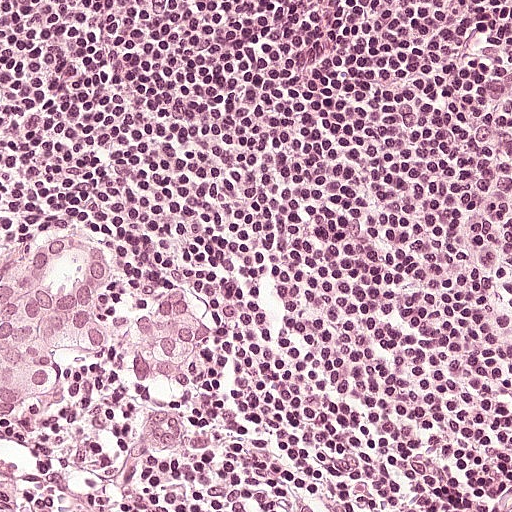
H&E-stained section of a sentinel lymph node (breast cancer), from a whole-slide image, viewed at about 20×: the field is about 0.25 mm across.
Tumour region outline (a closed clockwise path, crop pixels): (88, 233), (100, 238), (114, 264), (106, 310), (120, 316), (138, 314), (167, 290), (188, 291), (205, 319), (198, 368), (188, 378), (167, 383), (100, 355), (66, 355), (53, 362), (58, 394), (46, 400), (22, 398), (0, 411), (0, 249), (32, 238).
About 10% of the image area is annotated as tumour.